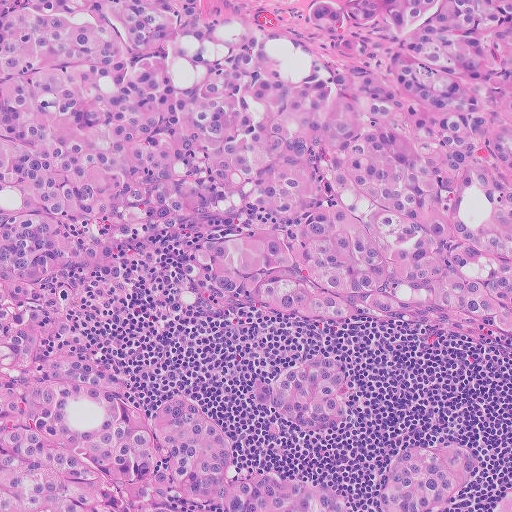
Lymph node section stained with H&E, from a whole-slide image of a breast-cancer sentinel node. Magnification about 10×, about 0.51 mm across the frame.
Boundaries of four metastatic tumour regions, simplified and listed clockwise, largest first: region 1: (0, 0), (511, 0), (511, 349), (208, 313), (99, 333), (106, 350), (211, 392), (241, 438), (363, 511), (0, 511); region 2: (446, 428), (487, 452), (466, 503), (445, 511), (377, 511), (368, 492), (393, 442); region 3: (276, 359), (362, 364), (362, 419), (308, 434), (258, 412); region 4: (511, 488), (511, 511), (466, 511), (485, 504).
Tumour covers about 85% of the frame.